Lymph node section stained with H&E, from a whole-slide image of a breast-cancer sentinel node. Magnification about 2.5×, about 1.9 mm across the frame.
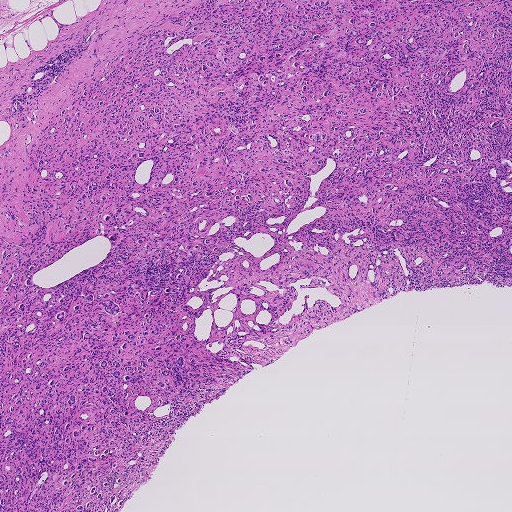
Metastatic tumour outline, simplified to 15 points and listed clockwise in crop pixels (x, y): (207, 0), (511, 0), (511, 288), (400, 291), (314, 330), (271, 365), (251, 364), (183, 425), (118, 511), (0, 511), (0, 252), (33, 232), (27, 134), (140, 34), (181, 30).
About 70% of the image area is annotated as tumour.